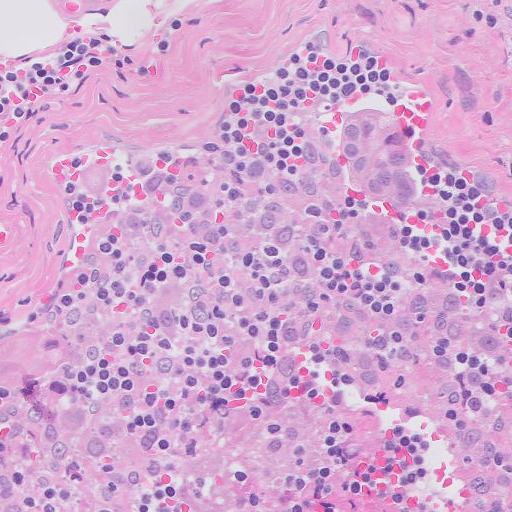
H&E-stained section of a sentinel lymph node (breast cancer), from a whole-slide image, viewed at about 20×: the field is about 0.26 mm across.
Boundaries of two metastatic tumour regions, simplified and listed clockwise, largest first: region 1: (375, 92), (414, 110), (437, 181), (418, 217), (376, 212), (342, 173), (324, 120); region 2: (30, 320), (58, 323), (92, 344), (68, 380), (24, 399), (0, 393), (0, 326).
The annotated tumour makes up about 5% of the crop.